Image:
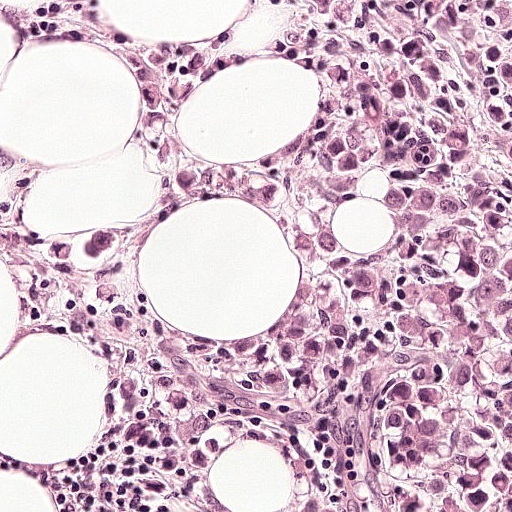
H&E-stained section of a sentinel lymph node (breast cancer), from a whole-slide image, viewed at about 20×: the field is about 0.25 mm across.
Question:
Does this lymph node field contain metastatic tumour?
Answer:
Yes.
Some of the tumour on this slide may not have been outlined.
Metastatic tumour outline, simplified to 14 points and listed clockwise in crop pixels (x, y): (511, 0), (511, 511), (264, 511), (260, 416), (244, 377), (285, 268), (244, 230), (242, 175), (251, 159), (298, 136), (306, 95), (290, 50), (262, 36), (260, 2).
The annotated tumour makes up about 50% of the crop.